Image:
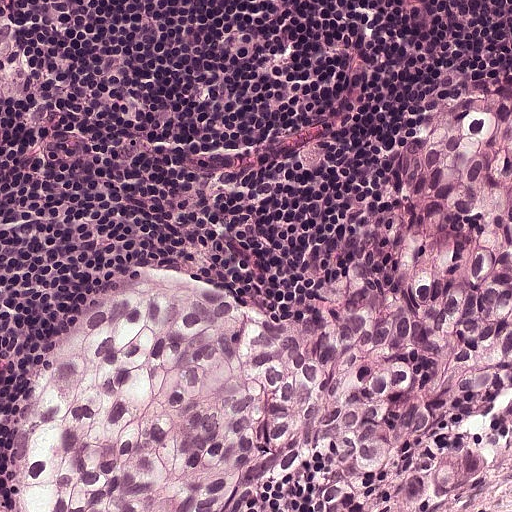
This is a crop of a whole-slide image: an H&E-stained breast-cancer sentinel lymph node section at roughly 20× magnification (the crop spans about 0.25 mm).
Question:
Is any metastatic breast cancer visible in this crop?
Answer:
Yes.
Tumour region outline (a closed clockwise path, crop pixels): (511, 85), (511, 457), (486, 482), (449, 511), (332, 511), (321, 460), (307, 449), (247, 511), (16, 511), (37, 382), (87, 283), (168, 258), (270, 310), (326, 297), (348, 278), (348, 256), (390, 227), (432, 106).
Tumour covers about 50% of the frame.